Lymph node section stained with H&E, from a whole-slide image of a breast-cancer sentinel node. Magnification about 10×, about 0.46 mm across the frame.
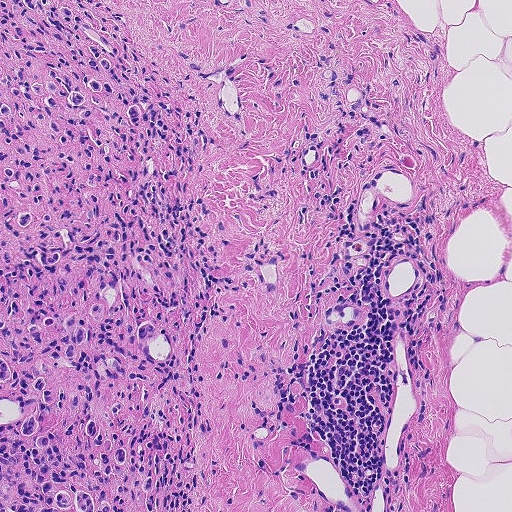
One metastatic tumour region; its boundary, reduced to 8 corners and listed clockwise: (0, 0), (103, 0), (188, 101), (196, 161), (187, 196), (204, 293), (188, 511), (0, 511).
About 35% of the image area is annotated as tumour.